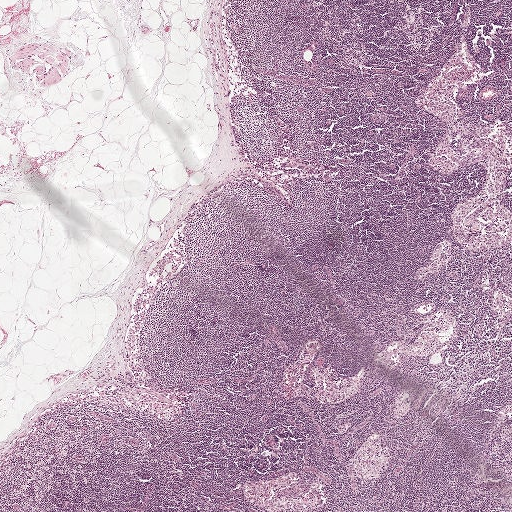
H&E-stained section of a sentinel lymph node (breast cancer), from a whole-slide image, viewed at about 2.5×: the field is about 2.0 mm across.